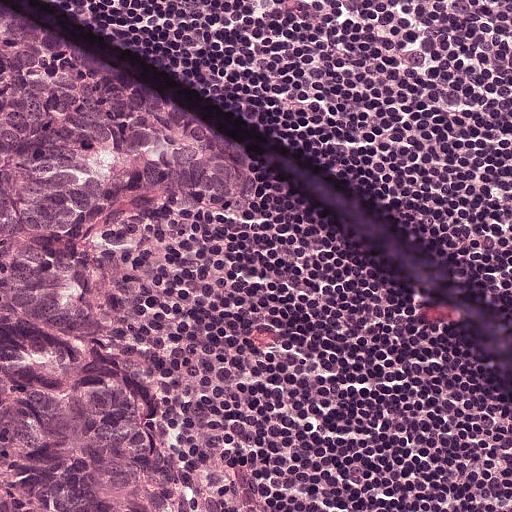
Lymph node section stained with H&E, from a whole-slide image of a breast-cancer sentinel node. Magnification about 20×, about 0.25 mm across the frame.
Question: Where is the metastatic tumour in this field?
Answer: Tumour region outline (a closed clockwise path, crop pixels): (0, 58), (86, 74), (162, 108), (240, 162), (260, 212), (242, 222), (135, 218), (103, 232), (95, 264), (98, 304), (164, 363), (217, 511), (44, 511), (3, 450).
Tumour covers about 30% of the frame.